H&E-stained section of a sentinel lymph node (breast cancer), from a whole-slide image, viewed at about 10×: the field is about 0.5 mm across.
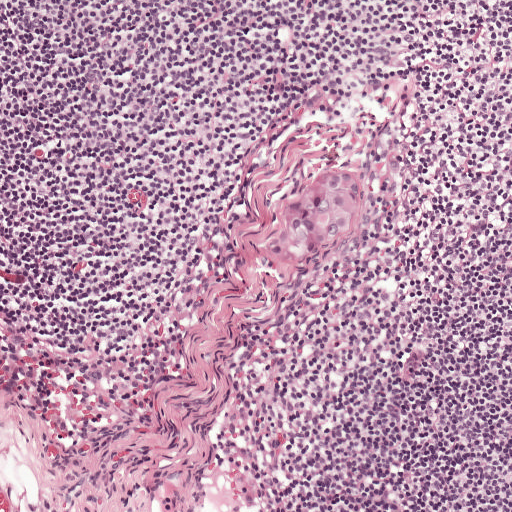
Metastatic tumour outline, simplified to 11 points and listed clockwise in crop pixels (x, y): (345, 168), (358, 173), (362, 196), (362, 222), (344, 242), (306, 262), (286, 262), (265, 246), (272, 226), (285, 212), (290, 199).
The annotated tumour makes up under 5% of the crop.